Image:
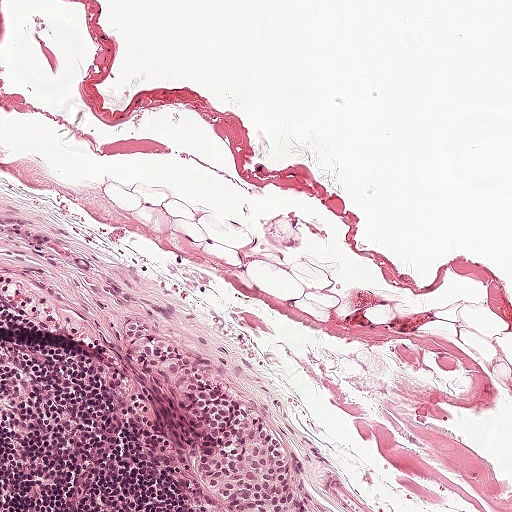
This is a crop of a whole-slide image: an H&E-stained breast-cancer sentinel lymph node section at roughly 10× magnification (the crop spans about 0.5 mm).
Question:
Trace the edge of each tumour region in this crop, as (x, y) pixel points.
Answer:
Metastatic tumour outline, simplified to 14 points and listed clockwise in crop pixels (x, y): (136, 323), (156, 330), (193, 356), (226, 394), (244, 404), (277, 436), (290, 457), (308, 511), (231, 511), (210, 496), (186, 411), (165, 387), (147, 378), (124, 330).
About 5% of the image area is annotated as tumour.

Image:
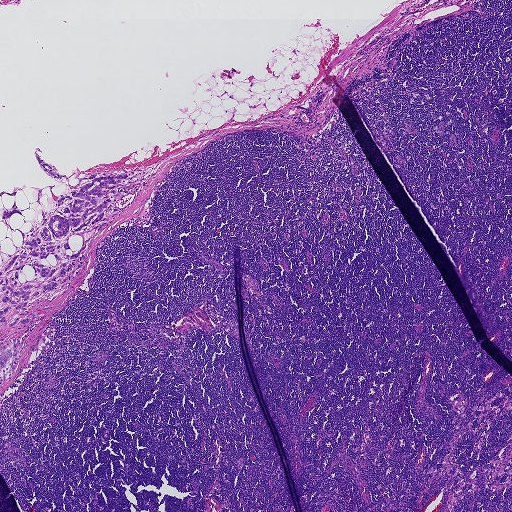
This is a crop of a whole-slide image: an H&E-stained breast-cancer sentinel lymph node section at roughly 2.5× magnification (the crop spans about 1.9 mm).
Question:
Trace the edge of each tumour region in this crop, as (x, y) pixel points.
Answer:
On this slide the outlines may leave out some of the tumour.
Metastatic tumour outline, simplified to 39 points and listed clockwise in crop pixels (x, y): (39, 147), (40, 158), (66, 175), (71, 185), (93, 173), (164, 161), (140, 211), (100, 242), (80, 287), (49, 321), (54, 330), (49, 345), (32, 352), (1, 395), (0, 247), (4, 261), (22, 240), (9, 227), (7, 219), (1, 219), (3, 207), (14, 200), (0, 191), (16, 189), (17, 206), (30, 207), (23, 216), (10, 216), (13, 228), (25, 233), (41, 220), (36, 187), (45, 188), (40, 196), (45, 214), (68, 188), (63, 178), (42, 171), (34, 148).
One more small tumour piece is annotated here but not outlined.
About 5% of the image area is annotated as tumour.

Image:
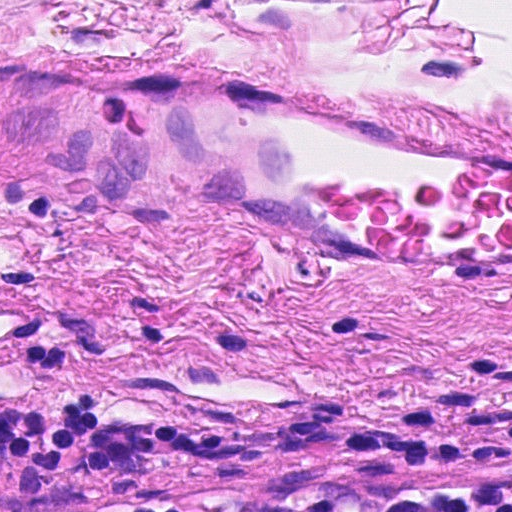
This is a crop of a whole-slide image: an H&E-stained breast-cancer sentinel lymph node section at roughly 40× magnification (the crop spans about 0.12 mm).
Question:
Trace the edge of each tumour region in this crop, as (x, y) pixel points.
Answer:
One metastatic tumour region; its boundary, reduced to 12 corners and listed clockwise: (0, 71), (88, 89), (217, 98), (280, 124), (297, 185), (338, 230), (393, 253), (330, 242), (207, 201), (147, 215), (27, 188), (0, 191).
The annotated tumour makes up about 15% of the crop.

Image:
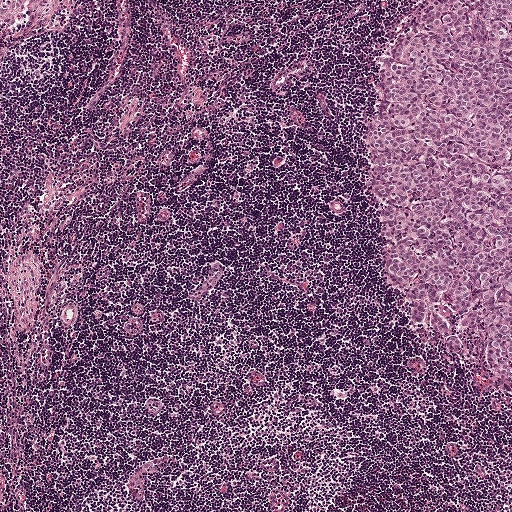
This is a crop of a whole-slide image: an H&E-stained breast-cancer sentinel lymph node section at roughly 5× magnification (the crop spans about 1 mm).
Question:
Trace the edge of each tumour region in this crop, as (x, y) pixel points.
Answer:
One metastatic tumour region; its boundary, reduced to 8 corners and listed clockwise: (406, 0), (511, 0), (511, 385), (418, 333), (380, 268), (362, 140), (365, 84), (375, 48).
About 20% of the image area is annotated as tumour.